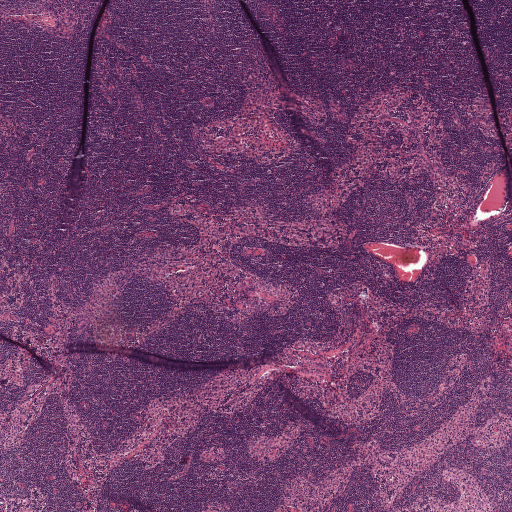
A 2.0-mm field of an H&E-stained sentinel lymph node from a breast-cancer patient (whole-slide image), shown at about 2.5×.